Lymph node section stained with H&E, from a whole-slide image of a breast-cancer sentinel node. Magnification about 10×, about 0.46 mm across the frame.
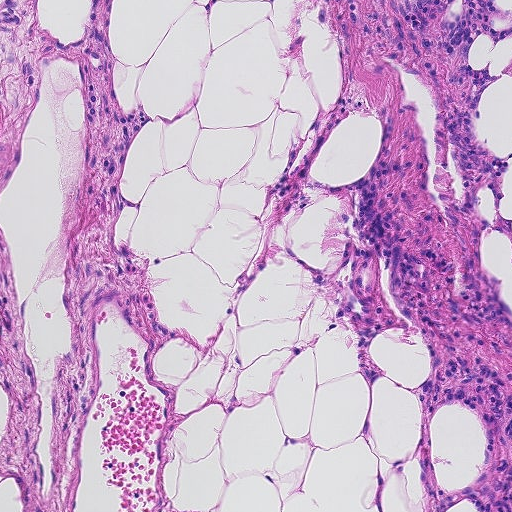
Question: Is there metastatic carcinoma in this field?
Answer: No: no metastatic tumour is outlined anywhere in this field.